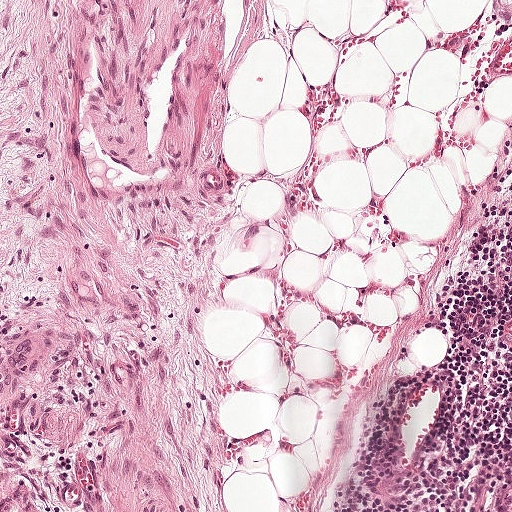
A 0.5-mm field of an H&E-stained sentinel lymph node from a breast-cancer patient (whole-slide image), shown at about 10×.